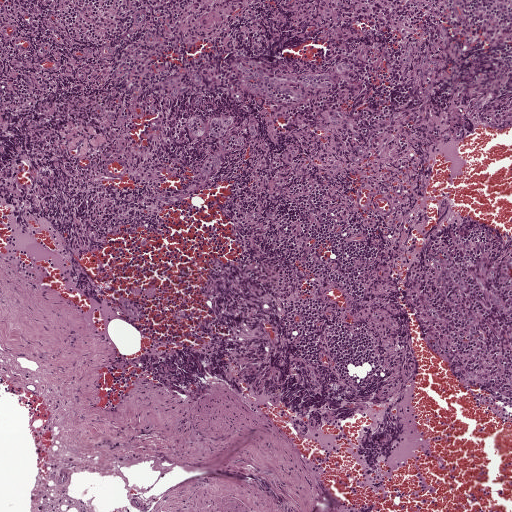
H&E-stained section of a sentinel lymph node (breast cancer), from a whole-slide image, viewed at about 5×: the field is about 1 mm across.